Question: 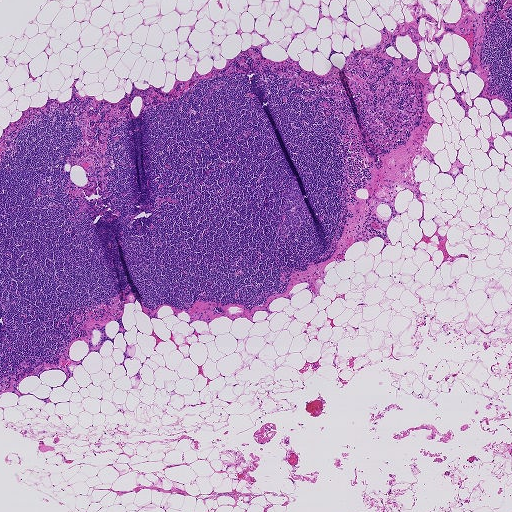
About what magnification does this crop show?

Choices:
 (A) about 40×
 (B) about 5×
 (C) about 10×
 (D) about 2.5×
 (E) about 20×

Answer: (D) about 2.5×
H&E-stained section of a sentinel lymph node (breast cancer), from a whole-slide image, viewed at about 2.5×: the field is about 1.9 mm across.